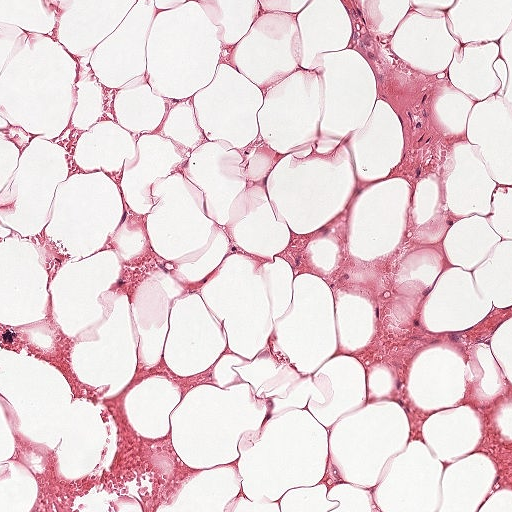
A 0.5-mm field of an H&E-stained sentinel lymph node from a breast-cancer patient (whole-slide image), shown at about 10×.